This is a crop of a whole-slide image: an H&E-stained breast-cancer sentinel lymph node section at roughly 20× magnification (the crop spans about 0.25 mm).
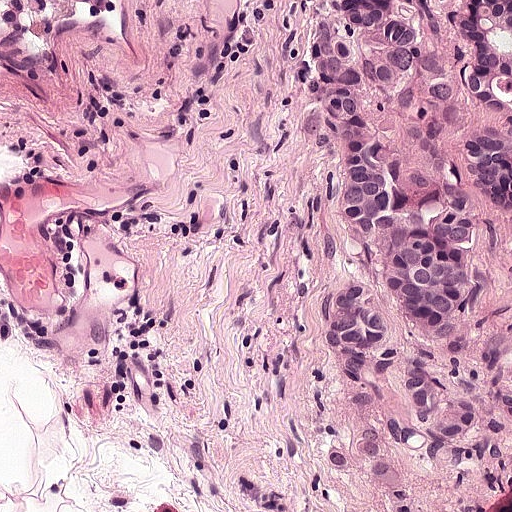
One metastatic tumour region; its boundary, reduced to 21 corners and listed clockwise: (511, 0), (511, 511), (337, 511), (322, 494), (322, 431), (336, 396), (427, 396), (470, 359), (456, 358), (406, 392), (342, 374), (310, 351), (315, 298), (344, 248), (344, 224), (326, 196), (320, 128), (292, 112), (292, 94), (315, 38), (370, 1).
About 35% of this field is tumour.